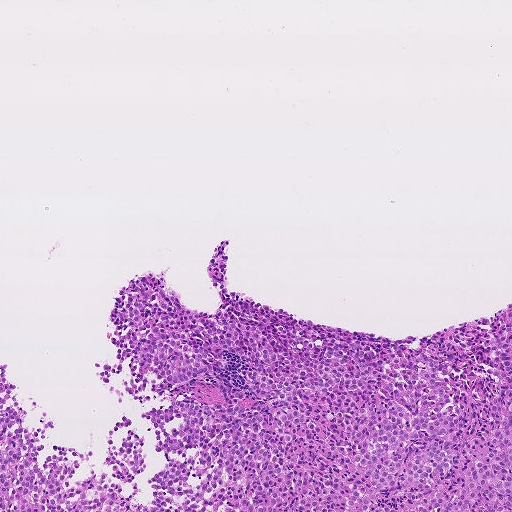
This is a crop of a whole-slide image: an H&E-stained breast-cancer sentinel lymph node section at roughly 5× magnification (the crop spans about 0.93 mm).
This field holds annotated metastatic tumour.
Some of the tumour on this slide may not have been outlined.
Tumour region outline (a closed clockwise path, crop pixels): (220, 241), (231, 291), (351, 332), (423, 337), (511, 302), (511, 511), (0, 511), (0, 365), (22, 426), (54, 424), (41, 470), (52, 446), (91, 451), (66, 489), (92, 469), (120, 482), (105, 461), (128, 416), (147, 464), (121, 493), (136, 482), (147, 507), (166, 461), (140, 415), (221, 404), (220, 381), (261, 402), (252, 364), (224, 350), (223, 371), (157, 392), (146, 374), (139, 404), (131, 356), (108, 384), (93, 363), (117, 364), (108, 318), (135, 276), (215, 313).
The annotated tumour makes up about 30% of the crop.